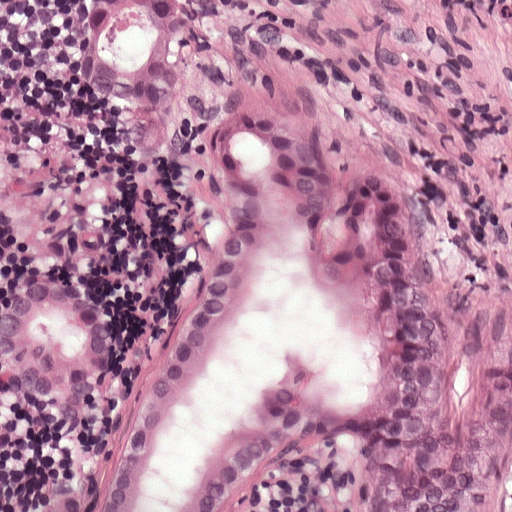
This is a crop of a whole-slide image: an H&E-stained breast-cancer sentinel lymph node section at roughly 20× magnification (the crop spans about 0.25 mm).
Metastatic tumour outline, simplified to 14 points and listed clockwise in crop pixels (x, y): (51, 0), (218, 0), (310, 74), (508, 184), (511, 511), (0, 511), (0, 458), (31, 465), (0, 393), (0, 289), (14, 238), (129, 246), (92, 138), (26, 34).
Tumour covers about 80% of the frame.